Question: 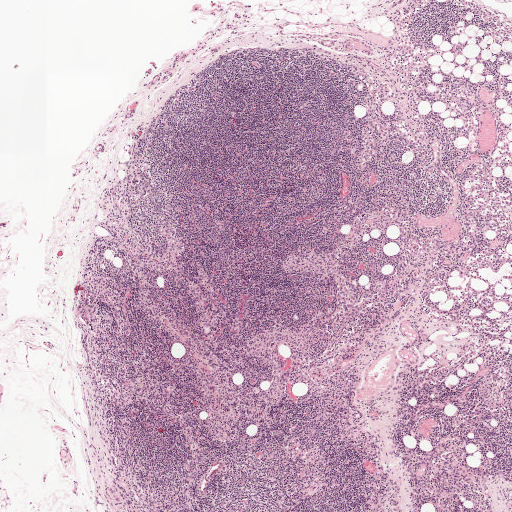
About what magnification does this crop show?

Choices:
 (A) about 40×
 (B) about 20×
 (C) about 2.5×
 (D) about 5×
 (E) about 10×

Answer: (C) about 2.5×
H&E-stained section of a sentinel lymph node (breast cancer), from a whole-slide image, viewed at about 2.5×: the field is about 2.0 mm across.
Metastatic tumour outline, simplified to 10 points and listed clockwise in crop pixels (x, y): (81, 303), (85, 304), (88, 308), (88, 315), (90, 322), (87, 324), (79, 317), (75, 311), (76, 307), (78, 304).
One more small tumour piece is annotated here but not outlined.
Tumour covers under 5% of the frame.